Image:
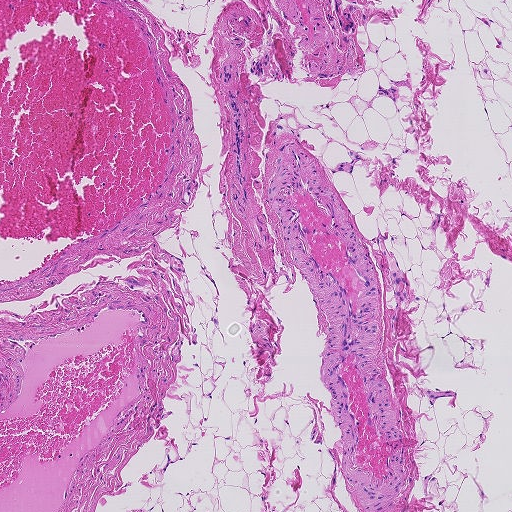
This is a crop of a whole-slide image: an H&E-stained breast-cancer sentinel lymph node section at roughly 5× magnification (the crop spans about 0.93 mm).
Question:
Is there metastatic carcinoma in this field?
Answer:
No: no metastatic tumour is outlined anywhere in this field.